Question: 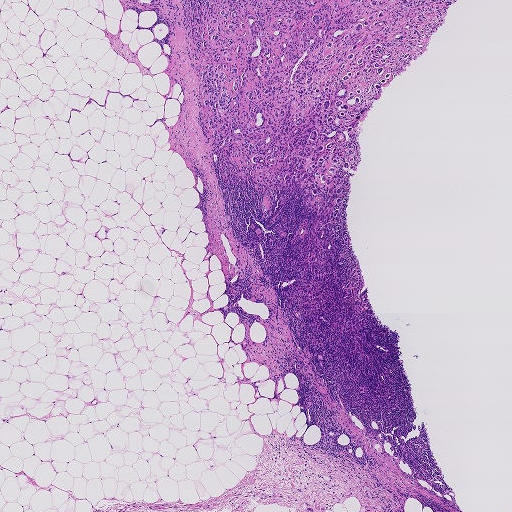
Which magnification is this H&E lymph node field most likely shown at?

Choices:
 (A) about 40×
 (B) about 20×
 (C) about 5×
 (D) about 2.5×
 (E) about 10×

Answer: (D) about 2.5×
Lymph node section stained with H&E, from a whole-slide image of a breast-cancer sentinel node. Magnification about 2.5×, about 1.9 mm across the frame.
Metastatic tumour outline, simplified to 17 points and listed clockwise in crop pixels (x, y): (205, 0), (456, 0), (428, 47), (380, 87), (359, 124), (360, 158), (355, 171), (343, 168), (355, 175), (329, 230), (336, 198), (327, 204), (327, 192), (303, 195), (293, 184), (265, 196), (202, 124).
About 15% of the image area is annotated as tumour.
Question: 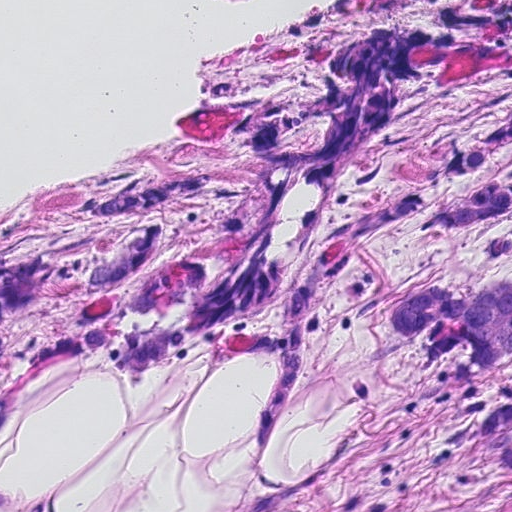
Which magnification is this H&E lymph node field most likely shown at?

Choices:
 (A) about 40×
 (B) about 5×
 (C) about 20×
 (D) about 2.5×
 (E) about 10×

Answer: (C) about 20×
Lymph node section stained with H&E, from a whole-slide image of a breast-cancer sentinel node. Magnification about 20×, about 0.23 mm across the frame.
This field holds annotated metastatic tumour.
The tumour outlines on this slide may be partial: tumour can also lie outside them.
The outlined metastatic tumour's edge, as a closed clockwise path of 8 points: (337, 0), (511, 0), (511, 511), (0, 511), (0, 206), (180, 134), (198, 103), (197, 68).
The annotated tumour makes up about 85% of the crop.
Question: 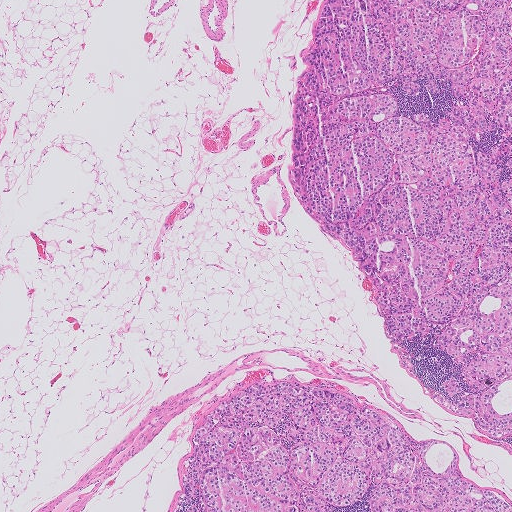
Which magnification is this H&E lymph node field most likely shown at?

Choices:
 (A) about 5×
 (B) about 40×
 (C) about 10×
 (D) about 2.5×
 (E) about 20×

Answer: (D) about 2.5×
H&E-stained section of a sentinel lymph node (breast cancer), from a whole-slide image, viewed at about 2.5×: the field is about 2.0 mm across.
Boundaries of two metastatic tumour regions, simplified and listed clockwise, largest first: region 1: (511, 0), (511, 445), (441, 402), (435, 389), (453, 367), (442, 358), (418, 343), (409, 371), (349, 257), (296, 205), (296, 106), (319, 6); region 2: (269, 384), (342, 393), (395, 419), (415, 438), (443, 440), (454, 449), (457, 477), (498, 492), (511, 502), (511, 511), (187, 511), (189, 445), (200, 417), (224, 398).
About 40% of this field is tumour.
Question: 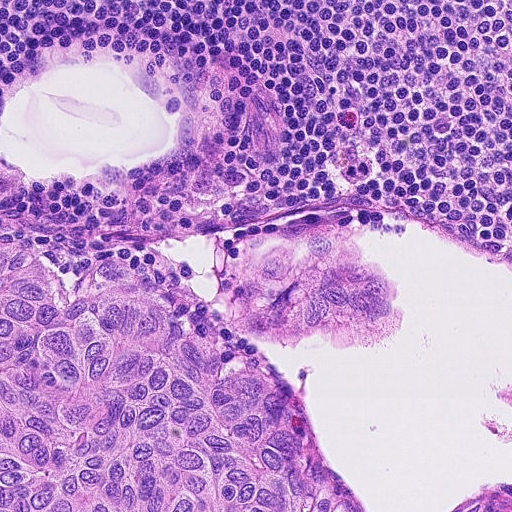
Which magnification is this H&E lymph node field most likely shown at?

Choices:
 (A) about 2.5×
 (B) about 5×
 (C) about 10×
 (D) about 40×
 (E) about 20×

Answer: (E) about 20×
H&E-stained section of a sentinel lymph node (breast cancer), from a whole-slide image, viewed at about 20×: the field is about 0.23 mm across.
Outlines of two tumour regions, largest first (closed clockwise paths, crop pixels): region 1: (304, 214), (344, 219), (397, 281), (405, 320), (377, 348), (255, 342), (346, 489), (372, 511), (0, 511), (0, 224), (42, 238), (70, 285), (117, 252), (220, 314), (210, 275), (226, 238); region 2: (488, 484), (511, 484), (511, 511), (442, 511), (454, 507).
About 35% of this field is tumour.